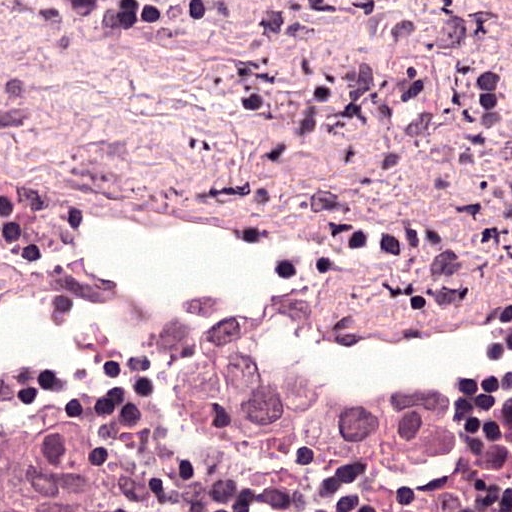
This is a crop of a whole-slide image: an H&E-stained breast-cancer sentinel lymph node section at roughly 40× magnification (the crop spans about 0.12 mm).
Outlines of two tumour regions, largest first (closed clockwise paths, crop pixels): region 1: (204, 326), (228, 326), (323, 374), (420, 371), (477, 408), (470, 440), (436, 466), (373, 483), (254, 474), (159, 413), (149, 387), (175, 345); region 2: (25, 390), (70, 392), (73, 397), (88, 397), (102, 413), (104, 424), (108, 426), (108, 479), (99, 500), (81, 511), (0, 511), (0, 404).
The annotated tumour makes up about 15% of the crop.